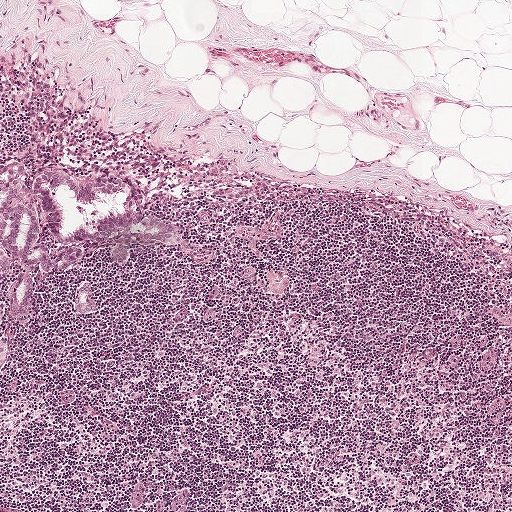
H&E-stained section of a sentinel lymph node (breast cancer), from a whole-slide image, viewed at about 5×: the field is about 1 mm across.
Question: Does this lymph node field contain metastatic tumour?
Answer: Yes.
Boundaries of three metastatic tumour regions, simplified and listed clockwise, largest first: region 1: (0, 164), (39, 174), (59, 168), (86, 184), (103, 172), (133, 174), (147, 188), (147, 213), (176, 223), (180, 242), (139, 244), (131, 264), (120, 268), (108, 259), (113, 243), (107, 243), (70, 273), (37, 272), (38, 294), (27, 319), (14, 318), (11, 279), (0, 273); region 2: (88, 281), (90, 283), (97, 307), (94, 312), (82, 313), (72, 310), (73, 298), (80, 283); region 3: (0, 340), (8, 342), (10, 347), (9, 357), (5, 364), (0, 369).
About 5% of the image area is annotated as tumour.